H&E-stained section of a sentinel lymph node (breast cancer), from a whole-slide image, viewed at about 5×: the field is about 1 mm across.
Image:
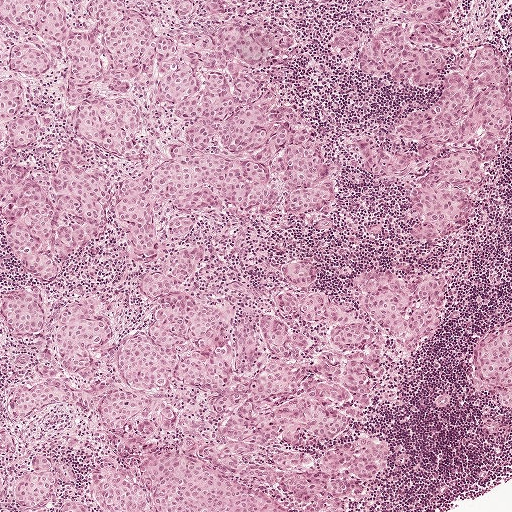
Question:
Where is the metastatic tumour in this field? Give each region's outline as (x, y) pixel points.
Answer:
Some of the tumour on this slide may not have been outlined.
The outlined metastatic tumour's edge, as a closed clockwise path of 22 points: (0, 0), (456, 0), (447, 23), (473, 51), (505, 54), (511, 132), (458, 248), (426, 251), (410, 237), (413, 188), (354, 171), (290, 230), (342, 303), (393, 262), (444, 273), (451, 288), (440, 327), (339, 431), (342, 445), (391, 443), (354, 511), (0, 511).
The annotated tumour makes up about 80% of the crop.